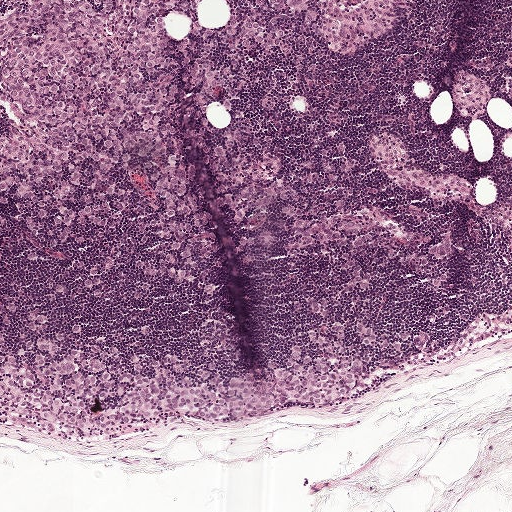
A 1-mm field of an H&E-stained sentinel lymph node from a breast-cancer patient (whole-slide image), shown at about 5×.
This field holds annotated metastatic tumour.
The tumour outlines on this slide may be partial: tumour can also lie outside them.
Tumour region outline (a closed clockwise path, crop pixels): (0, 0), (204, 0), (198, 23), (221, 27), (231, 12), (225, 0), (308, 0), (308, 26), (254, 80), (201, 112), (221, 130), (251, 128), (275, 158), (285, 197), (282, 224), (236, 271), (176, 273), (98, 206), (2, 227).
The outline encloses a non-tumour hole of about 10% of the region's area.
About 20% of the image area is annotated as tumour.